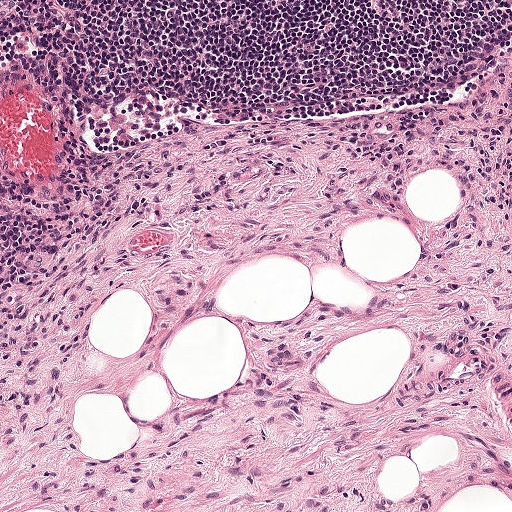
Lymph node section stained with H&E, from a whole-slide image of a breast-cancer sentinel node. Magnification about 10×, about 0.5 mm across the frame.